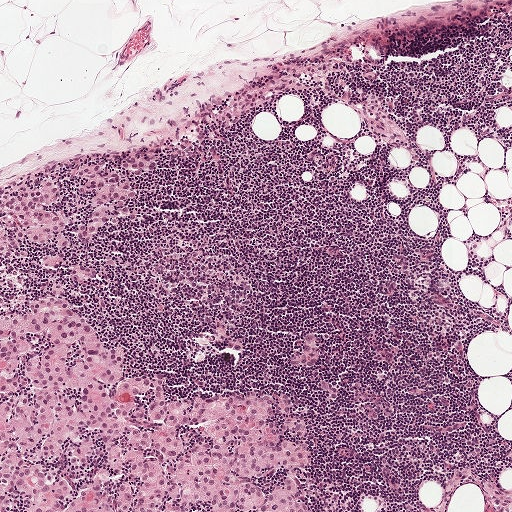
H&E-stained section of a sentinel lymph node (breast cancer), from a whole-slide image, viewed at about 5×: the field is about 1 mm across.
This field holds annotated metastatic tumour.
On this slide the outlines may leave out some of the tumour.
Outlines of eight tumour regions, largest first (closed clockwise paths, crop pixels): region 1: (60, 282), (58, 294), (106, 348), (122, 346), (120, 381), (164, 372), (169, 400), (253, 389), (289, 394), (310, 455), (292, 470), (298, 500), (317, 511), (0, 511), (0, 315), (27, 311); region 2: (91, 162), (107, 165), (124, 175), (137, 191), (134, 200), (126, 200), (124, 205), (137, 211), (134, 220), (121, 216), (116, 224), (105, 224), (94, 241), (85, 245), (74, 237), (75, 230), (92, 211), (92, 194), (76, 194), (78, 188), (88, 177), (79, 179), (74, 173), (76, 168); region 3: (43, 180), (57, 180), (62, 190), (61, 199), (43, 208), (46, 212), (61, 210), (62, 215), (71, 220), (63, 234), (70, 244), (65, 248), (60, 248), (56, 245), (58, 234), (44, 246), (29, 240), (25, 234), (21, 240), (17, 239), (14, 236), (16, 230), (21, 230), (20, 216), (10, 211), (3, 202), (18, 194), (17, 188), (25, 184), (28, 189), (38, 188); region 4: (309, 333), (314, 334), (318, 348), (318, 361), (311, 367), (298, 367), (286, 363), (291, 354), (300, 350), (306, 335); region 5: (147, 154), (157, 161), (157, 170), (135, 175), (120, 166), (122, 161), (132, 156), (139, 157); region 6: (0, 225), (9, 229), (20, 246), (27, 252), (27, 257), (0, 256); region 7: (87, 262), (95, 267), (98, 278), (90, 284), (81, 285), (71, 280), (68, 272), (73, 265); region 8: (63, 252), (67, 260), (60, 269), (54, 269), (46, 268), (40, 264), (39, 257), (54, 256).
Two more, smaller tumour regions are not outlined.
About 20% of the image area is annotated as tumour.